Image:
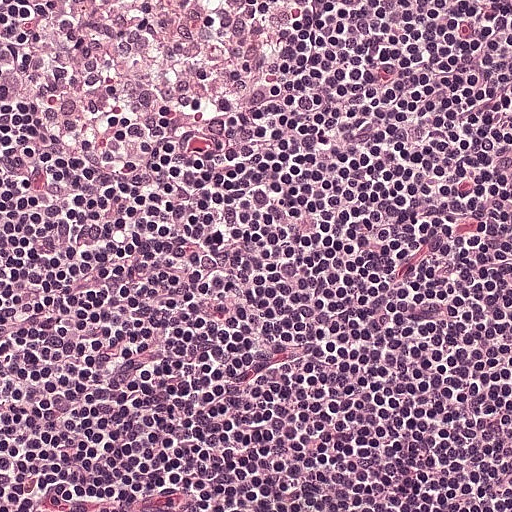
Lymph node section stained with H&E, from a whole-slide image of a breast-cancer sentinel node. Magnification about 20×, about 0.25 mm across the frame.
Question:
Is any metastatic breast cancer visible in this crop?
Answer:
No: no metastatic tumour is outlined anywhere in this field.